Question: 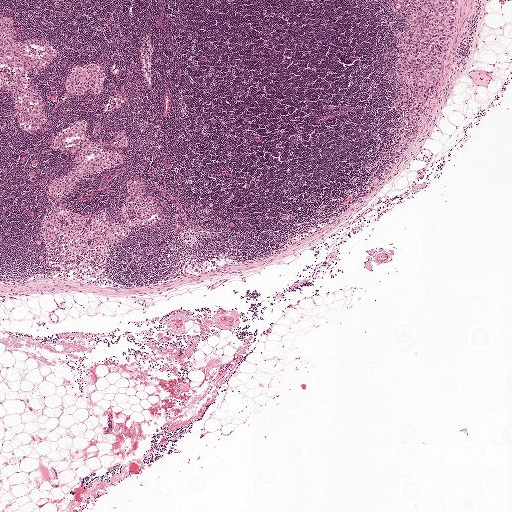
Lymph node section stained with H&E, from a whole-slide image of a breast-cancer sentinel node. Magnification about 2.5×, about 2.0 mm across the frame.
About how much of this crop is taken up by metastatic carcinoma?

Choices:
 (A) none: no tumour is outlined
 (B) about 25% to 45%
 (C) about 50% or more
 (D) about 10% to 20%
 (E) about 5% or less

Answer: (E) about 5% or less
Under 5% of the field is tumour.
Boundaries of two metastatic tumour regions, simplified and listed clockwise, largest first: region 1: (421, 0), (458, 0), (447, 58), (434, 90), (423, 108), (417, 131), (406, 154), (391, 172), (384, 174), (382, 173), (406, 117), (394, 105), (397, 86), (387, 76), (395, 66), (396, 35), (402, 29), (405, 17), (418, 9); region 2: (395, 0), (416, 0), (413, 3), (403, 9), (397, 8).